Question: 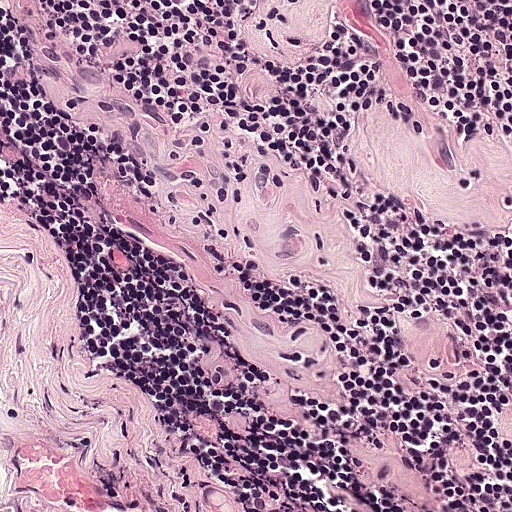
At roughly what magnification is this field shown?

Choices:
 (A) about 20×
 (B) about 2.5×
 (C) about 10×
 (D) about 40×
 (E) about 5×

Answer: (A) about 20×
A 0.25-mm field of an H&E-stained sentinel lymph node from a breast-cancer patient (whole-slide image), shown at about 20×.